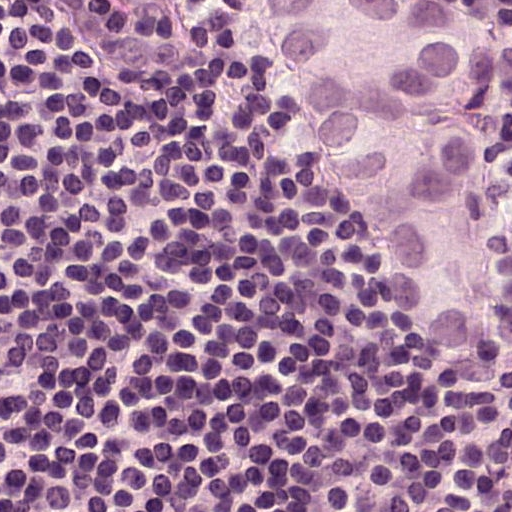
This is a crop of a whole-slide image: an H&E-stained breast-cancer sentinel lymph node section at roughly 40× magnification (the crop spans about 0.12 mm).
The outlined metastatic tumour's edge, as a closed clockwise path of 15 points: (445, 0), (491, 24), (493, 149), (485, 187), (493, 299), (472, 353), (451, 355), (410, 334), (351, 228), (335, 174), (304, 124), (301, 134), (285, 112), (260, 37), (207, 3).
The annotated tumour makes up about 20% of the crop.